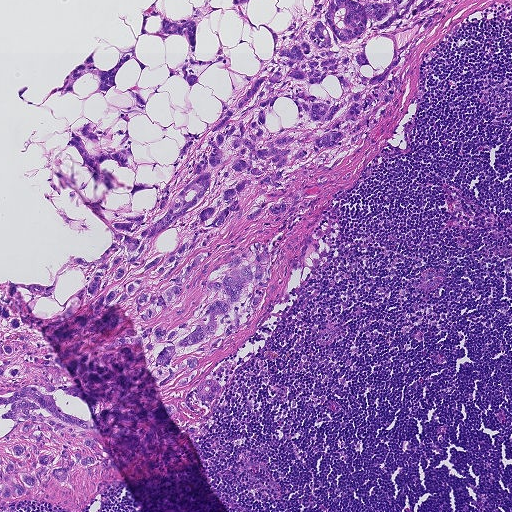
This is a crop of a whole-slide image: an H&E-stained breast-cancer sentinel lymph node section at roughly 5× magnification (the crop spans about 0.93 mm).
This field holds annotated metastatic tumour.
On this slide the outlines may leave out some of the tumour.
The outlined metastatic tumour's edge, as a closed clockwise path of 30 points: (211, 0), (196, 58), (216, 31), (237, 89), (273, 46), (231, 0), (248, 0), (280, 33), (310, 0), (498, 0), (428, 50), (326, 257), (222, 362), (198, 465), (5, 504), (0, 280), (112, 245), (53, 169), (91, 199), (62, 151), (133, 99), (18, 88), (133, 45), (118, 91), (161, 85), (136, 170), (101, 170), (158, 185), (229, 97), (149, 10).
The annotated tumour makes up about 45% of the crop.